A 0.25-mm field of an H&E-stained sentinel lymph node from a breast-cancer patient (whole-slide image), shown at about 20×.
Image:
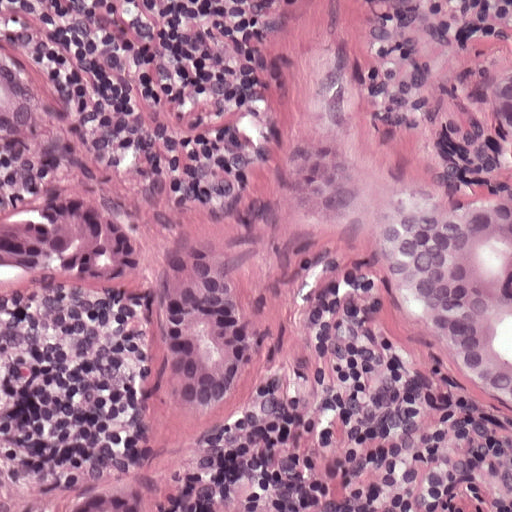
Question:
Describe where the metastatic carcinoma lies in this crop.
Answer:
One metastatic tumour region; its boundary, reduced to 10 corners and listed clockwise: (511, 0), (511, 446), (342, 280), (292, 372), (194, 454), (164, 511), (0, 511), (0, 45), (228, 207), (284, 6).
Tumour covers about 70% of the frame.